Question: 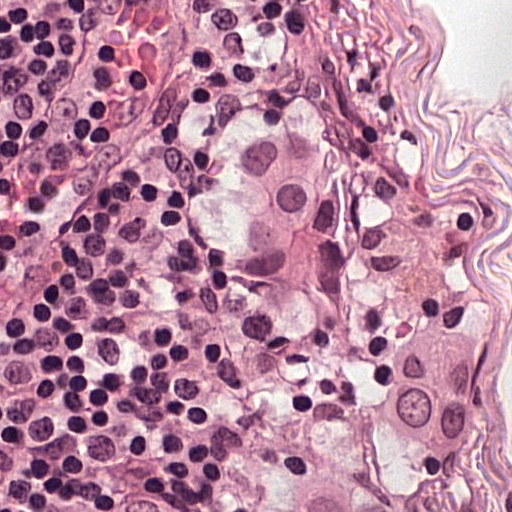
Which magnification is this H&E lymph node field most likely shown at?

Choices:
 (A) about 20×
 (B) about 40×
 (C) about 10×
 (D) about 5×
 (E) about 2.5×

Answer: (B) about 40×
H&E-stained section of a sentinel lymph node (breast cancer), from a whole-slide image, viewed at about 40×: the field is about 0.12 mm across.
Boundaries of two metastatic tumour regions, simplified and listed clockwise, largest first: region 1: (340, 71), (352, 132), (349, 225), (370, 271), (493, 325), (498, 389), (477, 448), (443, 465), (393, 452), (374, 414), (365, 359), (340, 318), (311, 302), (229, 298), (186, 255), (183, 234), (213, 159), (252, 100), (288, 75); region 2: (293, 439), (361, 439), (377, 461), (414, 495), (417, 511), (226, 511), (243, 475), (248, 475), (257, 461).
Tumour covers about 25% of the frame.